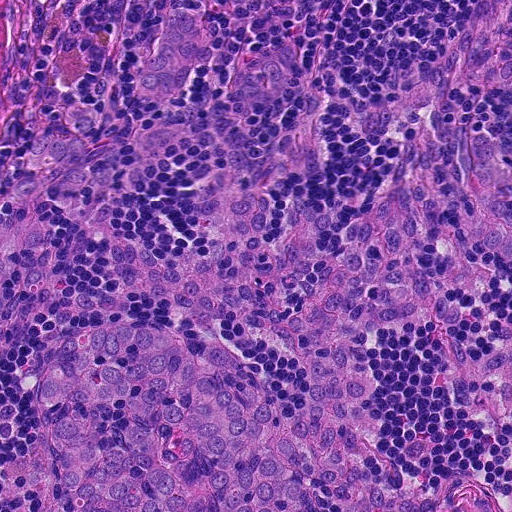
H&E-stained section of a sentinel lymph node (breast cancer), from a whole-slide image, viewed at about 20×: the field is about 0.23 mm across.
Four metastatic tumour regions, each outlined as a closed clockwise path in crop pixels (x, y), largest first: region 1: (459, 119), (503, 142), (511, 511), (37, 511), (42, 371), (76, 329), (230, 350), (290, 413), (308, 381), (268, 332), (106, 278), (78, 220), (0, 306), (26, 134), (69, 130), (126, 240), (164, 258), (201, 242), (224, 163), (338, 206), (418, 126), (458, 174); region 2: (479, 0), (511, 0), (511, 90), (496, 95), (474, 94), (454, 86), (446, 42), (452, 22); region 3: (185, 4), (199, 15), (216, 46), (208, 62), (194, 72), (188, 90), (171, 103), (154, 104), (135, 99), (131, 82), (136, 64), (150, 51), (164, 25), (168, 8); region 4: (291, 44), (295, 60), (295, 78), (286, 94), (254, 113), (236, 112), (226, 96), (228, 78), (256, 48).
About 60% of the image area is annotated as tumour.